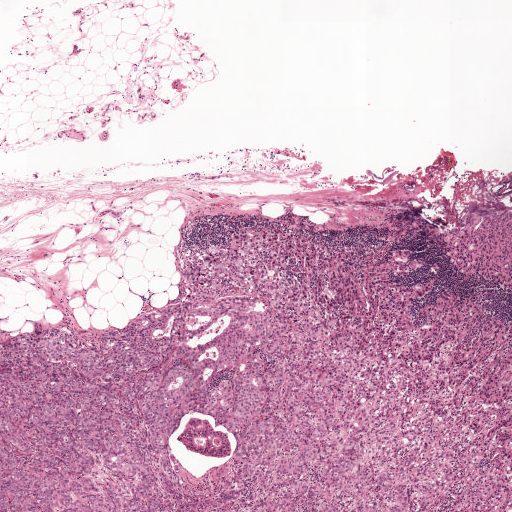
This is a crop of a whole-slide image: an H&E-stained breast-cancer sentinel lymph node section at roughly 2.5× magnification (the crop spans about 2.0 mm).
Outlines of two tumour regions, largest first (closed clockwise paths, crop pixels): region 1: (244, 223), (302, 228), (383, 257), (405, 247), (441, 264), (423, 307), (456, 289), (511, 315), (511, 511), (0, 511), (0, 340), (42, 323), (86, 340), (110, 334), (177, 301), (189, 254); region 2: (478, 210), (511, 210), (511, 301), (457, 267), (446, 255), (442, 239), (450, 225), (463, 215).
About 45% of the image area is annotated as tumour.